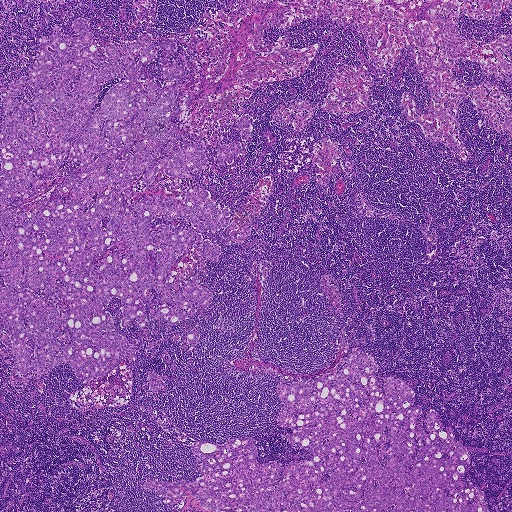
Lymph node section stained with H&E, from a whole-slide image of a breast-cancer sentinel node. Magnification about 2.5×, about 1.9 mm across the frame.
Boundaries of two metastatic tumour regions, simplified and listed clockwise, largest first: region 1: (87, 19), (106, 61), (174, 41), (137, 72), (161, 87), (160, 57), (185, 62), (177, 148), (216, 157), (252, 115), (232, 164), (179, 179), (231, 212), (201, 232), (221, 252), (195, 347), (191, 318), (122, 328), (107, 303), (154, 394), (136, 363), (87, 383), (0, 363), (0, 99); region 2: (354, 348), (375, 359), (380, 384), (410, 385), (428, 434), (433, 409), (462, 444), (488, 450), (467, 451), (463, 479), (488, 511), (215, 511), (188, 492), (163, 503), (143, 481), (202, 476), (196, 441), (250, 437), (262, 463), (310, 460), (275, 423), (276, 387).
About 35% of this field is tumour.